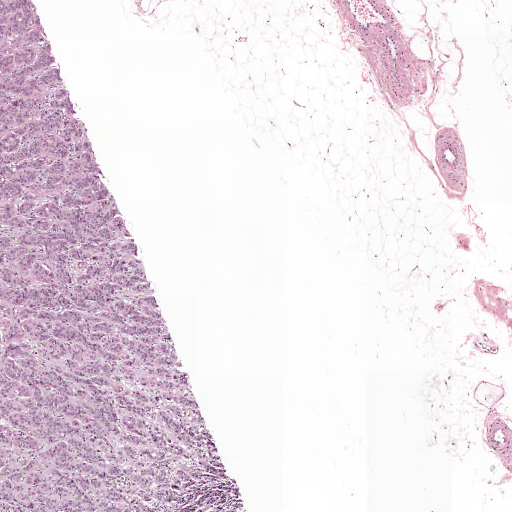
A 2.0-mm field of an H&E-stained sentinel lymph node from a breast-cancer patient (whole-slide image), shown at about 2.5×.
Tumour region outline (a closed clockwise path, crop pixels): (0, 0), (37, 0), (248, 511), (0, 511).
About 25% of this field is tumour.